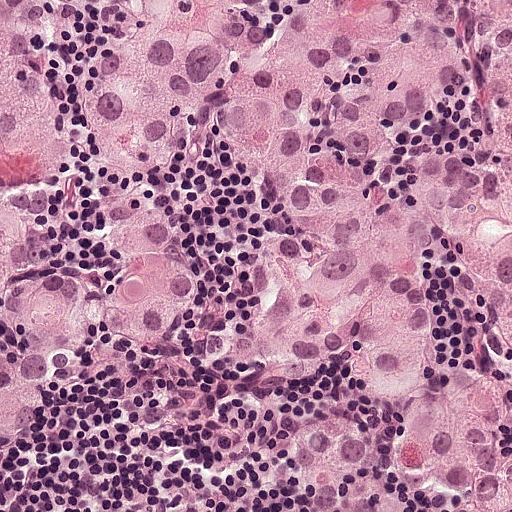
H&E-stained section of a sentinel lymph node (breast cancer), from a whole-slide image, viewed at about 20×: the field is about 0.25 mm across.
Metastatic tumour is annotated in this field.
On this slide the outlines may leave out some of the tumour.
The outlined metastatic tumour's edge, as a closed clockwise path of 24 points: (0, 0), (511, 0), (511, 511), (334, 511), (292, 473), (286, 435), (328, 416), (400, 433), (407, 398), (360, 398), (350, 356), (284, 378), (204, 356), (257, 289), (249, 257), (300, 222), (210, 128), (158, 182), (208, 282), (186, 322), (144, 346), (99, 334), (23, 432), (0, 436).
The annotated tumour makes up about 75% of the crop.